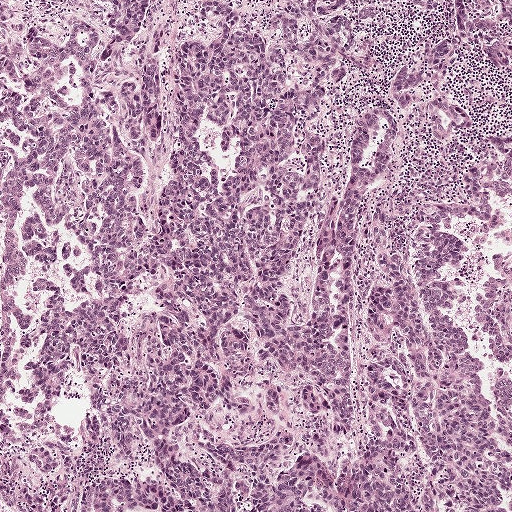
Lymph node section stained with H&E, from a whole-slide image of a breast-cancer sentinel node. Magnification about 5×, about 1 mm across the frame.
Question: Is there metastatic carcinoma in this field?
Answer: Yes.
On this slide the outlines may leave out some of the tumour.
Metastatic tumour outline, simplified to 24 points and listed clockwise in crop pixels (x, y): (372, 279), (387, 283), (394, 339), (412, 391), (415, 435), (439, 482), (439, 511), (88, 511), (95, 485), (104, 478), (130, 470), (158, 473), (157, 449), (165, 438), (211, 462), (216, 437), (248, 443), (293, 437), (303, 456), (316, 447), (336, 467), (352, 456), (364, 430), (356, 315).
About 10% of the image area is annotated as tumour.